H&E-stained section of a sentinel lymph node (breast cancer), from a whole-slide image, viewed at about 5×: the field is about 1 mm across.
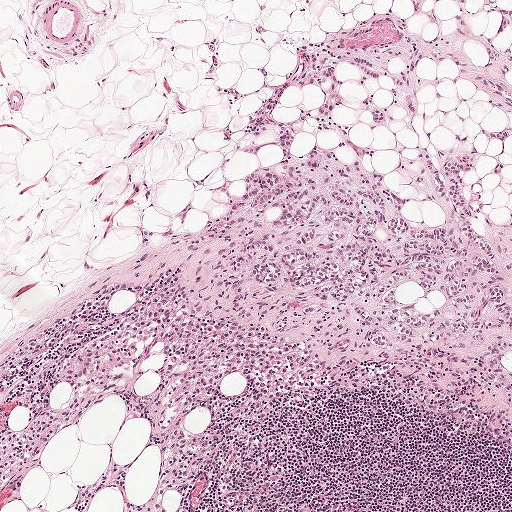
Outlines of two tumour regions, largest first (closed clockwise paths, crop pixels): region 1: (392, 0), (417, 0), (412, 26), (435, 37), (482, 36), (511, 55), (511, 411), (465, 375), (248, 344), (186, 294), (187, 253), (226, 217), (256, 166), (243, 146), (250, 115), (328, 39), (387, 13); region 2: (511, 8), (511, 24), (508, 26), (504, 34), (490, 32), (488, 26), (494, 15), (501, 9).
About 35% of this field is tumour.